Question: 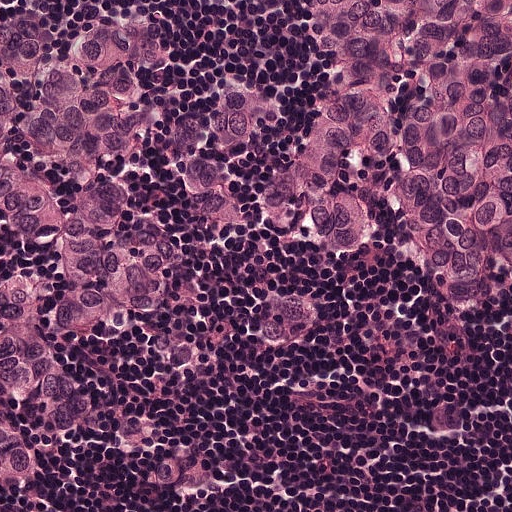
A 0.25-mm field of an H&E-stained sentinel lymph node from a breast-cancer patient (whole-slide image), shown at about 20×.
About how much of this crop is taken up by metastatic carcinoma?

Choices:
 (A) about 5% or less
 (B) about 50% or more
 (C) about 10% to 20%
 (D) none: no tumour is outlined
 (E) about 25% to 45%

Answer: (B) about 50% or more
About 65% of the field is tumour.
Outlines of two tumour regions, largest first (closed clockwise paths, crop pixels): region 1: (0, 0), (93, 0), (269, 61), (261, 176), (166, 364), (134, 474), (100, 511), (0, 511); region 2: (308, 0), (511, 0), (511, 408), (443, 338), (380, 300), (328, 240), (284, 220).